Image:
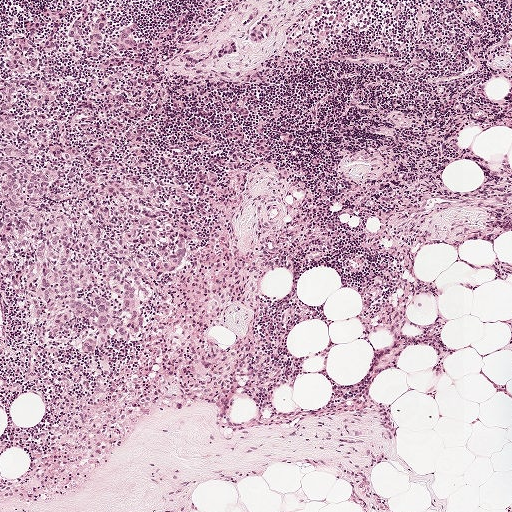
This is a crop of a whole-slide image: an H&E-stained breast-cancer sentinel lymph node section at roughly 5× magnification (the crop spans about 1 mm).
Question:
Which parts of this field are metastatic tumour?
Answer:
Boundaries of three metastatic tumour regions, simplified and listed clockwise, largest first: region 1: (80, 10), (113, 16), (113, 46), (120, 27), (140, 22), (136, 36), (164, 42), (170, 107), (147, 162), (180, 238), (190, 228), (180, 268), (156, 274), (140, 334), (126, 338), (119, 325), (96, 355), (46, 342), (0, 273), (0, 67), (10, 77), (15, 36), (68, 34); region 2: (234, 40), (237, 42), (238, 48), (238, 50), (234, 53), (227, 54), (218, 59), (214, 59), (212, 57), (213, 51), (222, 44); region 3: (258, 22), (265, 27), (266, 39), (261, 42), (258, 42), (252, 40), (250, 35), (250, 31), (251, 28).
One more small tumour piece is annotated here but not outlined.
About 20% of the image area is annotated as tumour.